Lymph node section stained with H&E, from a whole-slide image of a breast-cancer sentinel node. Magnification about 2.5×, about 2.0 mm across the frame.
Question: 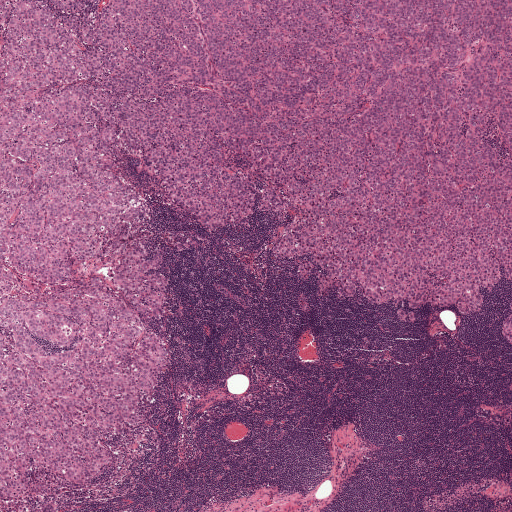
Roughly what share of this field is metastatic tumour?

Choices:
 (A) about 25% to 45%
 (B) about 50% or more
 (C) about 10% to 20%
 (D) none: no tumour is outlined
 (E) about 5% or less

Answer: (B) about 50% or more
About 65% of the field is tumour.
Two metastatic tumour regions, each outlined as a closed clockwise path in crop pixels (x, y), largest first: region 1: (0, 0), (511, 0), (511, 284), (484, 292), (474, 316), (431, 310), (414, 326), (324, 301), (272, 256), (292, 216), (210, 231), (132, 157), (121, 168), (164, 244), (173, 314), (150, 321), (172, 366), (138, 432), (108, 444), (110, 469), (71, 486), (32, 466), (31, 496), (6, 501); region 2: (511, 297), (511, 347), (503, 340), (498, 329).